Question: 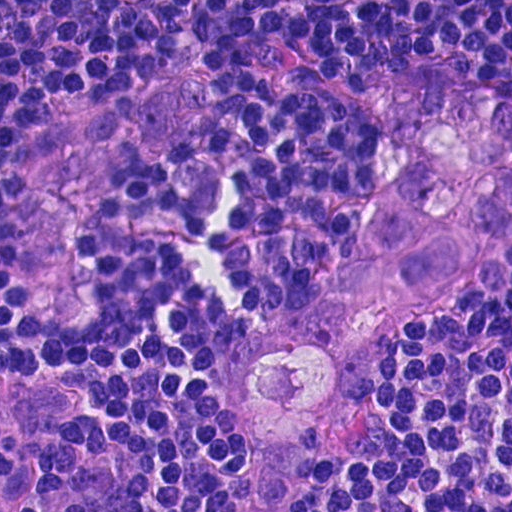
About what magnification does this crop show?

Choices:
 (A) about 20×
 (B) about 5×
 (C) about 2.5×
 (D) about 10×
 (E) about 40×

Answer: (E) about 40×
A 0.12-mm field of an H&E-stained sentinel lymph node from a breast-cancer patient (whole-slide image), shown at about 40×.
Outlines of two tumour regions, largest first (closed clockwise paths, crop pixels): region 1: (442, 67), (511, 88), (511, 224), (350, 363), (293, 511), (224, 511), (239, 500), (248, 455), (233, 377), (251, 332), (291, 309), (348, 236), (375, 146), (356, 99), (396, 74); region 2: (172, 67), (213, 94), (194, 138), (110, 190), (78, 223), (82, 273), (100, 312), (75, 329), (40, 304), (14, 265), (21, 170), (45, 130), (127, 80).
The annotated tumour makes up about 30% of the crop.